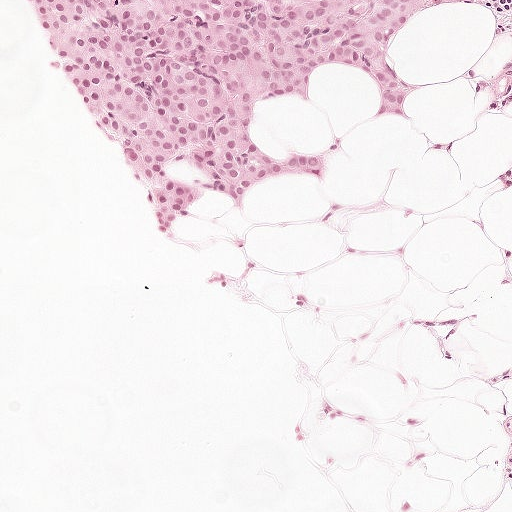
H&E-stained section of a sentinel lymph node (breast cancer), from a whole-slide image, viewed at about 10×: the field is about 0.5 mm across.
Metastatic tumour outline, simplified to 23 points and listed clockwise in crop pixels (x, y): (511, 0), (511, 103), (463, 102), (502, 74), (508, 20), (476, 5), (418, 4), (394, 46), (425, 80), (412, 110), (381, 129), (372, 76), (331, 63), (317, 86), (268, 103), (267, 130), (300, 160), (345, 167), (274, 180), (247, 196), (211, 194), (168, 221), (29, 2).
About 20% of the image area is annotated as tumour.